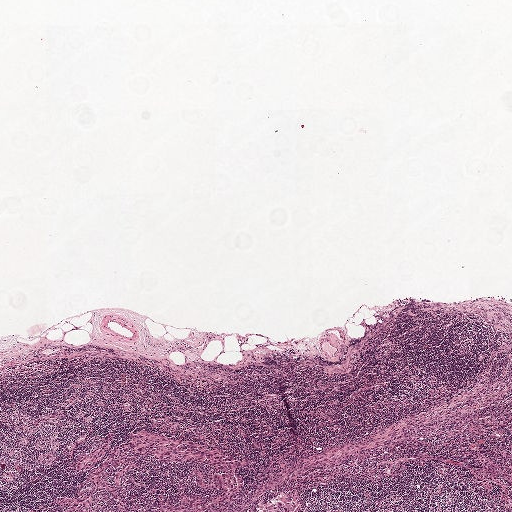
H&E-stained section of a sentinel lymph node (breast cancer), from a whole-slide image, viewed at about 2.5×: the field is about 2.0 mm across.
Two metastatic tumour regions, each outlined as a closed clockwise path in crop pixels (x, y), largest first: region 1: (139, 423), (208, 444), (247, 459), (247, 464), (239, 465), (242, 488), (237, 496), (200, 511), (47, 511), (52, 499), (74, 494), (82, 474), (74, 466), (101, 437), (110, 433), (111, 446), (121, 444), (129, 430); region 2: (290, 488), (294, 489), (299, 505), (300, 511), (241, 511), (257, 501), (269, 497), (276, 497), (277, 493), (287, 489).
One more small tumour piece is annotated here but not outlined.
About 5% of the image area is annotated as tumour.